This is a crop of a whole-slide image: an H&E-stained breast-cancer sentinel lymph node section at roughly 20× magnification (the crop spans about 0.23 mm).
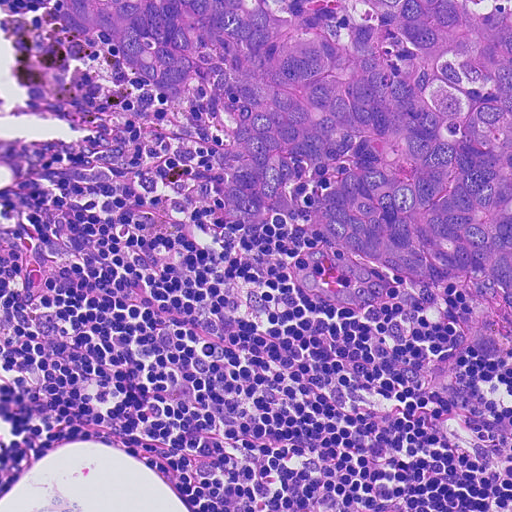
Tumour region outline (a closed clockwise path, crop pixels): (54, 0), (511, 0), (511, 318), (478, 280), (432, 291), (270, 212), (250, 226), (226, 218), (216, 196), (236, 108), (224, 86), (151, 84), (96, 31), (71, 32).
Tumour covers about 30% of the frame.